Image:
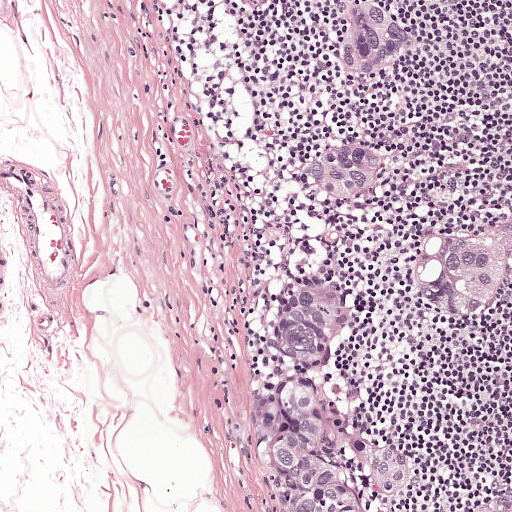
Lymph node section stained with H&E, from a whole-slide image of a breast-cancer sentinel node. Magnification about 10×, about 0.5 mm across the frame.
Question:
Which parts of this field are metastatic tumour? Answer with the outline of each region, in pixels.
Answer:
Outlines of five tumour regions, largest first (closed clockwise paths, crop pixels): region 1: (303, 276), (334, 276), (362, 300), (342, 360), (360, 382), (364, 419), (414, 462), (416, 477), (400, 498), (387, 500), (362, 492), (368, 511), (271, 511), (256, 444), (265, 393), (286, 378), (288, 366), (262, 364), (256, 351), (286, 283); region 2: (511, 210), (511, 261), (482, 308), (459, 320), (444, 320), (430, 314), (406, 278), (404, 261), (421, 230), (432, 226), (477, 228); region 3: (357, 132), (380, 140), (386, 151), (384, 177), (375, 190), (364, 198), (351, 199), (312, 198), (297, 186), (292, 172), (301, 159), (312, 148), (336, 138); region 4: (358, 0), (365, 0), (407, 24), (419, 34), (421, 49), (414, 60), (387, 76), (364, 75), (338, 62), (333, 50), (336, 39), (349, 7); region 5: (505, 489), (511, 491), (511, 511), (472, 511), (473, 510), (481, 501), (492, 494).
About 15% of the image area is annotated as tumour.